A 0.51-mm field of an H&E-stained sentinel lymph node from a breast-cancer patient (whole-slide image), shown at about 10×.
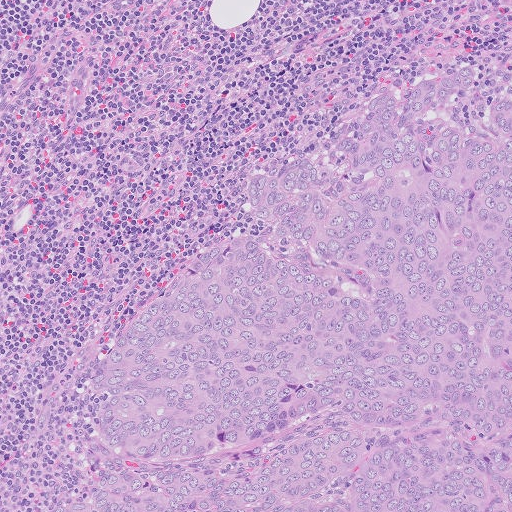
One metastatic tumour region; its boundary, reduced to 10 corners and listed clockwise: (480, 74), (511, 82), (511, 511), (49, 511), (82, 450), (76, 365), (172, 266), (229, 227), (278, 137), (412, 82).
About 55% of this field is tumour.